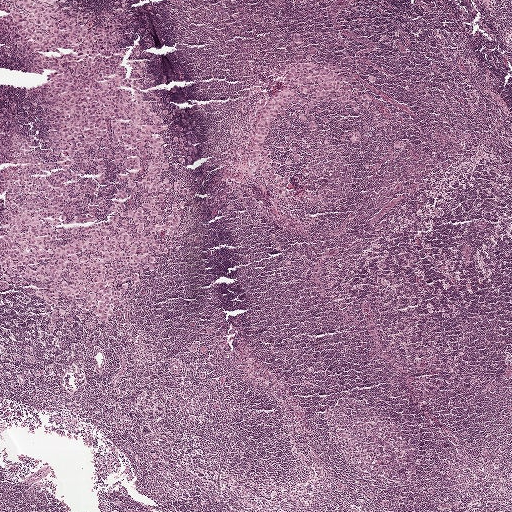
H&E-stained section of a sentinel lymph node (breast cancer), from a whole-slide image, viewed at about 2.5×: the field is about 2.0 mm across.
This field holds annotated metastatic tumour.
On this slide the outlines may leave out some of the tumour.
Boundaries of two metastatic tumour regions, simplified and listed clockwise, largest first: region 1: (0, 0), (77, 5), (132, 40), (171, 118), (165, 153), (189, 196), (177, 242), (112, 333), (63, 302), (44, 308), (1, 282); region 2: (293, 59), (311, 60), (318, 65), (328, 62), (356, 78), (370, 111), (392, 135), (388, 142), (383, 136), (378, 141), (369, 134), (366, 145), (360, 142), (350, 147), (347, 137), (359, 132), (370, 120), (364, 112), (354, 118), (338, 105), (318, 120), (314, 136), (295, 124), (291, 127), (295, 146), (275, 132), (264, 135), (266, 142), (284, 148), (298, 160), (279, 175), (279, 178), (288, 176), (292, 212), (281, 208), (244, 168), (245, 146).
The annotated tumour makes up about 20% of the crop.